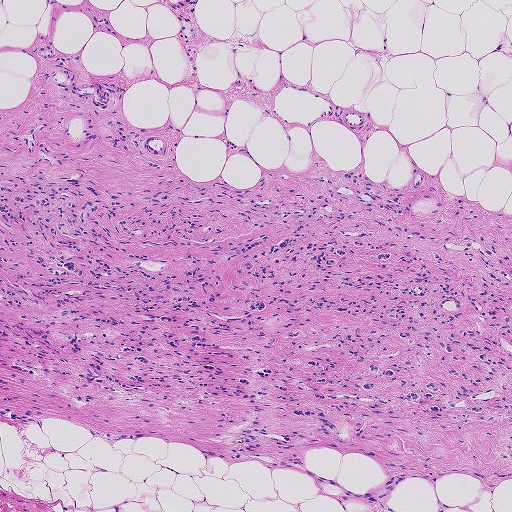
This is a crop of a whole-slide image: an H&E-stained breast-cancer sentinel lymph node section at roughly 5× magnification (the crop spans about 0.93 mm).
Tumour region outline (a closed clockwise path, crop pixels): (37, 43), (110, 82), (126, 129), (165, 137), (184, 182), (317, 190), (511, 257), (511, 425), (331, 417), (339, 437), (284, 410), (0, 391), (0, 111), (37, 91).
The annotated tumour makes up about 45% of the crop.